H&E-stained section of a sentinel lymph node (breast cancer), from a whole-slide image, viewed at about 40×: the field is about 0.12 mm across.
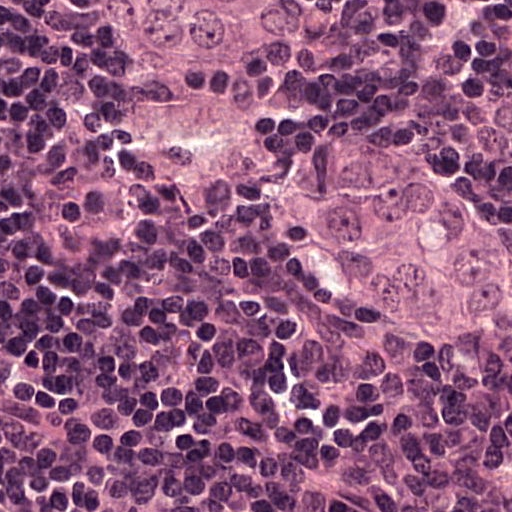
Boundaries of two metastatic tumour regions, simplified and listed clockwise, largest first: region 1: (326, 129), (351, 133), (414, 162), (465, 198), (504, 243), (511, 321), (472, 345), (441, 346), (388, 341), (326, 304), (257, 200), (263, 157), (286, 139), (331, 133); region 2: (107, 0), (321, 0), (300, 42), (288, 52), (184, 88), (152, 85), (131, 73), (105, 24).
About 20% of the image area is annotated as tumour.